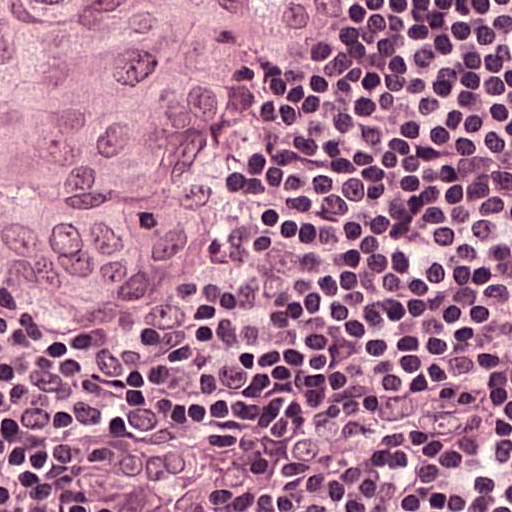
This is a crop of a whole-slide image: an H&E-stained breast-cancer sentinel lymph node section at roughly 40× magnification (the crop spans about 0.12 mm).
Metastatic tumour is annotated in this field.
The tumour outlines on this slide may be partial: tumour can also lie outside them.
Metastatic tumour outline, simplified to 11 points and listed clockwise in crop pixels (x, y): (0, 0), (403, 0), (370, 66), (296, 123), (239, 209), (199, 232), (193, 271), (153, 334), (130, 344), (62, 344), (5, 323).
About 35% of the image area is annotated as tumour.